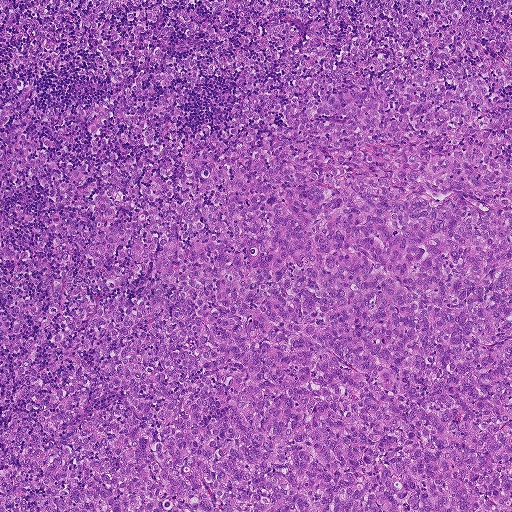
This is a crop of a whole-slide image: an H&E-stained breast-cancer sentinel lymph node section at roughly 5× magnification (the crop spans about 0.93 mm).
Metastatic tumour is annotated in this field.
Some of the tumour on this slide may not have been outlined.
Metastatic tumour covers the whole field.
Over 95% of the image area is annotated as tumour.